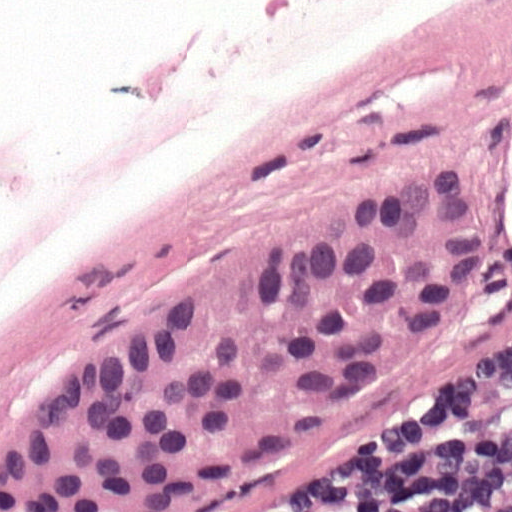
A 0.12-mm field of an H&E-stained sentinel lymph node from a breast-cancer patient (whole-slide image), shown at about 40×.
The outlined metastatic tumour's edge, as a closed clockwise path of 10 points: (449, 155), (484, 182), (473, 304), (267, 474), (204, 511), (0, 511), (0, 450), (26, 409), (94, 328), (327, 167).
Tumour covers about 40% of the frame.